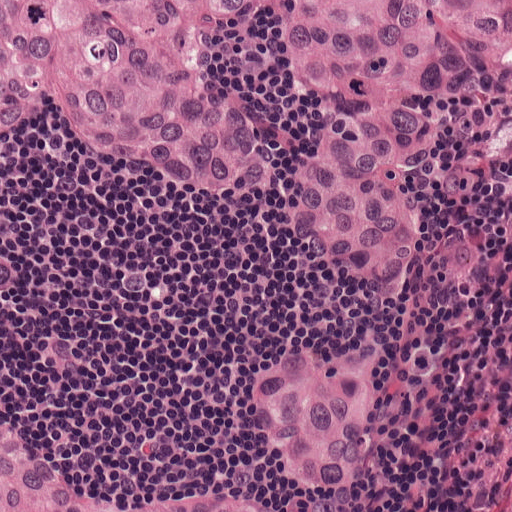
This is a crop of a whole-slide image: an H&E-stained breast-cancer sentinel lymph node section at roughly 20× magnification (the crop spans about 0.25 mm).
Question: Outline the metastatic carcinoma in this image, as closed paths of (x, y) pixel coordinates.
Answer: Outlines of four tumour regions, largest first (closed clockwise paths, crop pixels): region 1: (0, 0), (511, 0), (507, 148), (439, 212), (390, 304), (383, 418), (356, 484), (300, 492), (250, 444), (240, 379), (334, 304), (320, 250), (14, 156), (0, 186); region 2: (0, 402), (50, 442), (140, 481), (208, 481), (273, 511), (0, 511); region 3: (0, 213), (23, 292), (0, 327); region 4: (511, 472), (511, 511), (499, 511).
About 55% of the image area is annotated as tumour.